This is a crop of a whole-slide image: an H&E-stained breast-cancer sentinel lymph node section at roughly 5× magnification (the crop spans about 1 mm).
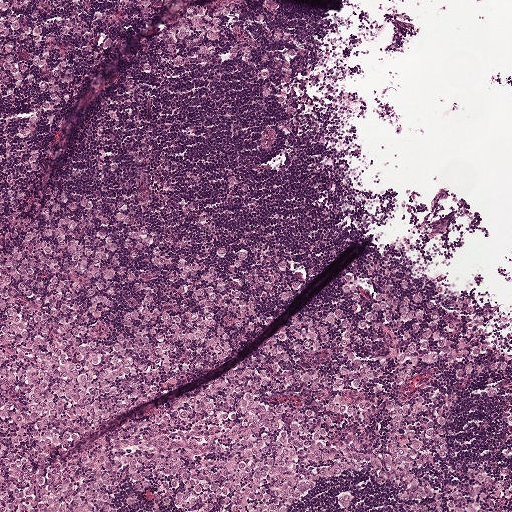
This field holds annotated metastatic tumour.
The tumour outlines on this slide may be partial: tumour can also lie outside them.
Tumour region outline (a closed clockwise path, crop pixels): (0, 188), (108, 201), (204, 252), (322, 271), (258, 339), (86, 429), (56, 462), (204, 393), (342, 280), (324, 272), (424, 292), (478, 326), (497, 349), (450, 450), (509, 470), (511, 511), (404, 511), (358, 476), (322, 481), (290, 511), (179, 511), (124, 490), (116, 511), (0, 511).
The annotated tumour makes up about 45% of the crop.